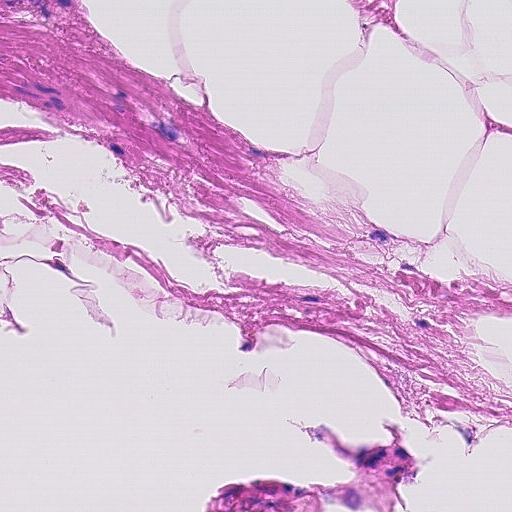
A 0.23-mm field of an H&E-stained sentinel lymph node from a breast-cancer patient (whole-slide image), shown at about 20×.
Question: Is there metastatic carcinoma in this field?
Answer: No. No metastatic tumour is outlined in this field.